Question: 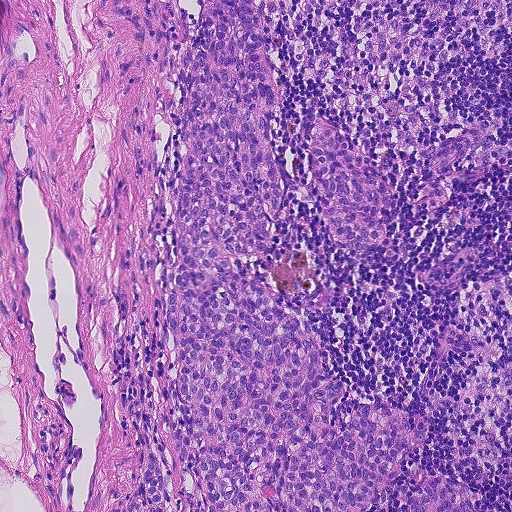
A 0.46-mm field of an H&E-stained sentinel lymph node from a breast-cancer patient (whole-slide image), shown at about 10×.
Roughly what share of this field is metastatic tumour?

Choices:
 (A) about 25% to 45%
 (B) about 50% or more
 (C) about 5% or less
 (D) none: no tumour is outlined
 (E) about 10% to 20%

Answer: (A) about 25% to 45%
About 30% of the field is tumour.
Boundaries of two metastatic tumour regions, simplified and listed clockwise, largest first: region 1: (203, 0), (255, 0), (278, 165), (308, 182), (319, 115), (397, 196), (354, 253), (290, 184), (274, 237), (324, 271), (326, 308), (302, 320), (342, 404), (431, 426), (365, 511), (208, 511), (173, 474), (168, 511), (107, 511), (148, 442), (172, 469), (176, 74); region 2: (423, 467), (474, 488), (478, 507), (477, 511), (408, 511), (412, 482).